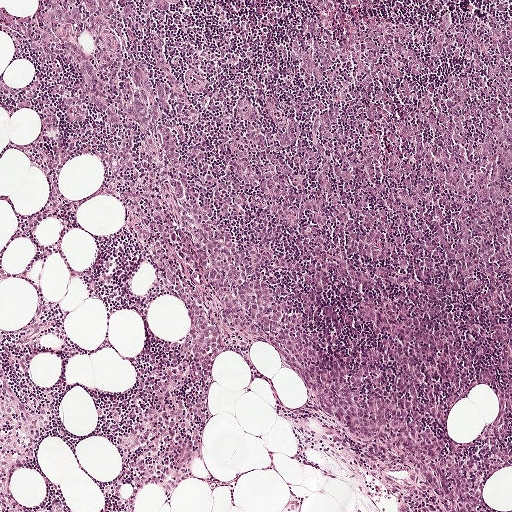
Lymph node section stained with H&E, from a whole-slide image of a breast-cancer sentinel node. Magnification about 5×, about 1 mm across the frame.
Question: Where is the metastatic tumour in this field?
Answer: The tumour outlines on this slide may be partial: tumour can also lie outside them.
Tumour region outline (a closed clockwise path, crop pixels): (38, 0), (511, 0), (499, 511), (414, 511), (413, 475), (236, 336), (178, 468), (192, 318), (118, 198), (33, 228), (42, 128), (0, 81), (35, 62), (0, 8).
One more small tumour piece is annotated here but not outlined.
About 65% of the image area is annotated as tumour.

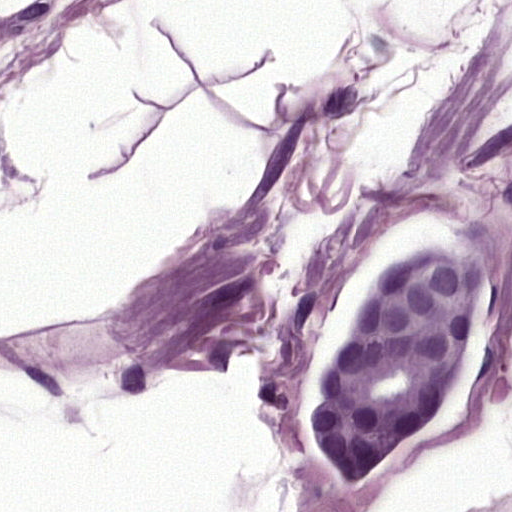
A 0.12-mm field of an H&E-stained sentinel lymph node from a breast-cancer patient (whole-slide image), shown at about 40×.
Question: Where is the metastatic tumour in this field?
Answer: Tumour region outline (a closed clockwise path, crop pixels): (422, 240), (479, 259), (489, 316), (458, 399), (352, 481), (318, 477), (305, 401), (336, 300).
The annotated tumour makes up about 10% of the crop.

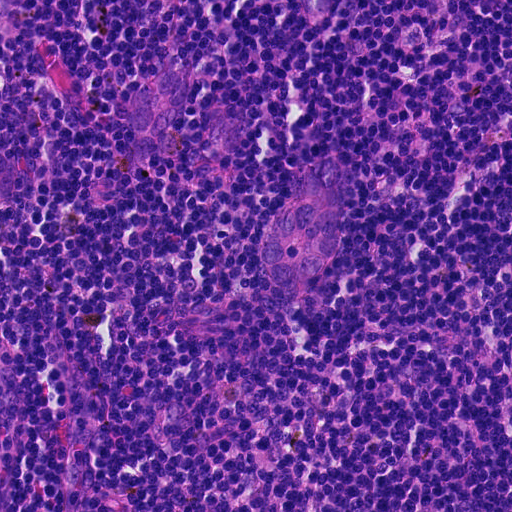
Lymph node section stained with H&E, from a whole-slide image of a breast-cancer sentinel node. Magnification about 20×, about 0.23 mm across the frame.
Question: Where is the metastatic tumour in this field?
Answer: Outlines of four tumour regions, largest first (closed clockwise paths, crop pixels): region 1: (333, 157), (341, 176), (341, 222), (335, 242), (312, 280), (295, 293), (274, 286), (260, 268), (258, 247), (267, 226), (280, 206), (292, 196), (311, 158); region 2: (164, 66), (186, 68), (183, 136), (170, 153), (152, 165), (132, 165), (124, 146), (122, 124), (126, 102), (147, 78); region 3: (0, 151), (14, 160), (19, 180), (11, 200), (0, 208); region 4: (0, 0), (23, 0), (13, 10), (0, 11).
The annotated tumour makes up about 5% of the crop.

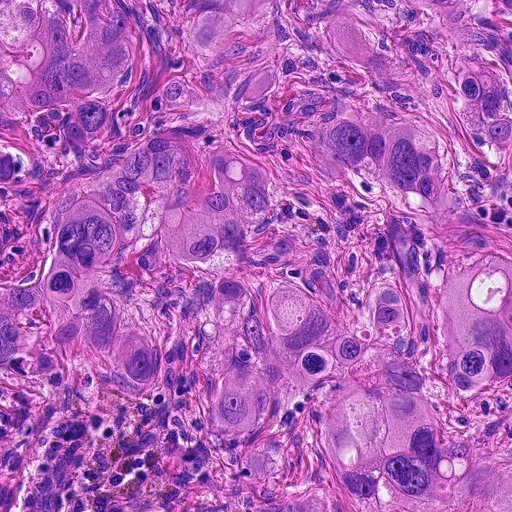
This is a crop of a whole-slide image: an H&E-stained breast-cancer sentinel lymph node section at roughly 20× magnification (the crop spans about 0.23 mm).
Question: Where is the metastatic tumour in this field?
Answer: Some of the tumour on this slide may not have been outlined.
Boundaries of two metastatic tumour regions, simplified and listed clockwise, largest first: region 1: (0, 0), (511, 0), (511, 511), (270, 511), (284, 504), (238, 464), (206, 383), (222, 307), (163, 330), (158, 386), (128, 391), (110, 370), (102, 398), (75, 400), (49, 354), (0, 369); region 2: (150, 504), (173, 511), (132, 511).
About 85% of the image area is annotated as tumour.